H&E-stained section of a sentinel lymph node (breast cancer), from a whole-slide image, viewed at about 2.5×: the field is about 2.0 mm across.
Question: 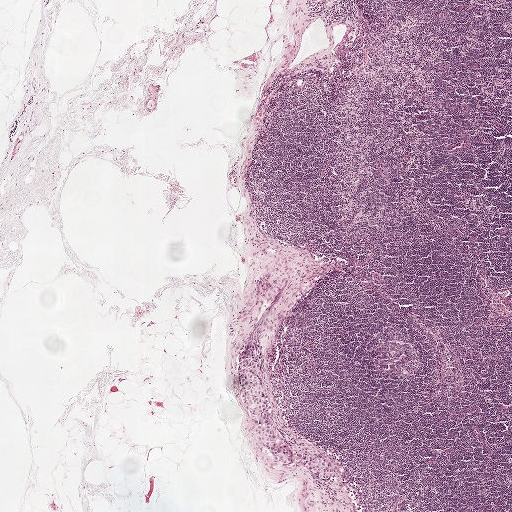
Roughly what share of this field is metastatic tumour?

Choices:
 (A) none: no tumour is outlined
 (B) about 25% to 45%
 (C) about 10% to 20%
 (D) about 50% or more
 (E) about 5% or less

Answer: (E) about 5% or less
Under 5% of the field is tumour.
Tumour region outline (a closed clockwise path, crop pixels): (248, 344), (262, 346), (260, 351), (266, 360), (267, 399), (284, 437), (294, 450), (320, 457), (335, 468), (337, 477), (332, 484), (324, 484), (312, 472), (293, 468), (265, 456), (258, 449), (253, 423), (241, 407), (238, 384), (239, 358).